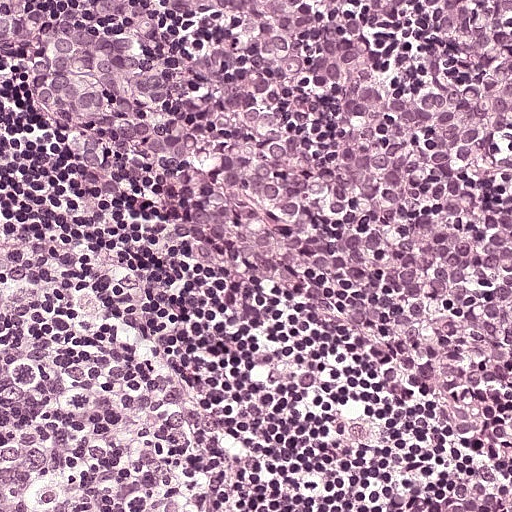
This is a crop of a whole-slide image: an H&E-stained breast-cancer sentinel lymph node section at roughly 20× magnification (the crop spans about 0.25 mm).
Tumour region outline (a closed clockwise path, crop pixels): (0, 0), (511, 0), (511, 382), (414, 376), (333, 345), (111, 192), (109, 180), (42, 170), (2, 136).
Tumour covers about 55% of the frame.